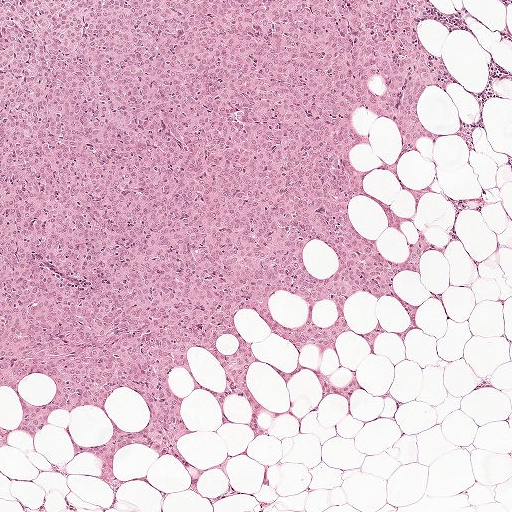
H&E-stained section of a sentinel lymph node (breast cancer), from a whole-slide image, viewed at about 5×: the field is about 1 mm across.
Boundaries of two metastatic tumour regions, simplified and listed clockwise, largest first: region 1: (0, 0), (428, 0), (459, 82), (414, 107), (474, 150), (416, 136), (413, 211), (374, 166), (398, 119), (358, 107), (362, 183), (412, 217), (389, 226), (348, 201), (399, 261), (467, 205), (457, 239), (392, 275), (420, 326), (355, 292), (372, 352), (233, 321), (284, 369), (354, 369), (347, 403), (251, 361), (251, 438), (179, 365), (200, 492), (138, 441), (114, 473), (166, 493), (114, 502), (66, 425), (143, 432), (137, 390), (31, 434), (51, 376), (0, 384); region 2: (0, 424), (7, 429), (7, 432), (7, 438), (6, 441), (6, 444), (0, 447).
About 55% of this field is tumour.